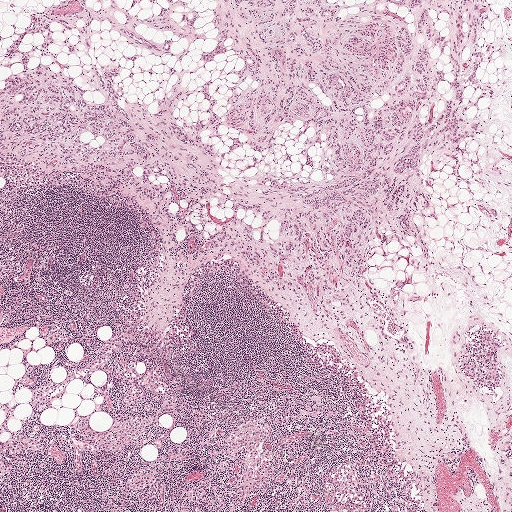
A 2.0-mm field of an H&E-stained sentinel lymph node from a breast-cancer patient (whole-slide image), shown at about 2.5×.
One metastatic tumour region; its boundary, reduced to 20 corners and listed clockwise: (330, 0), (339, 18), (367, 0), (488, 0), (481, 89), (463, 91), (480, 128), (460, 164), (421, 166), (441, 224), (415, 216), (417, 234), (321, 286), (270, 288), (229, 261), (184, 280), (118, 179), (0, 160), (4, 56), (46, 10).
The annotated tumour makes up about 40% of the crop.